Image:
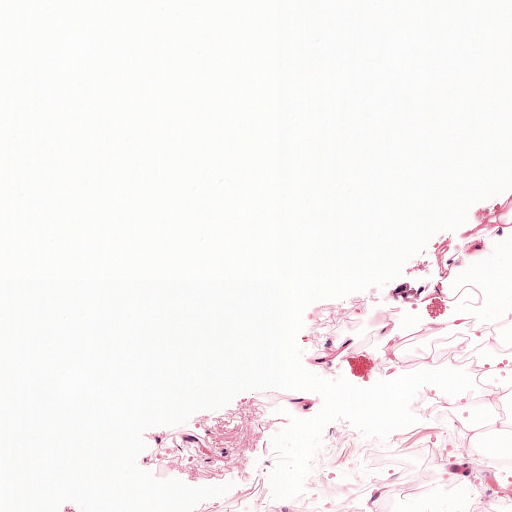
This is a crop of a whole-slide image: an H&E-stained breast-cancer sentinel lymph node section at roughly 10× magnification (the crop spans about 0.5 mm).
Question:
Trace the edge of each tumour region in this crop, as (x, y) pixel points.
Answer:
The outlined metastatic tumour's edge, as a closed clockwise path of 12 points: (405, 282), (411, 282), (414, 288), (424, 286), (424, 293), (418, 298), (408, 296), (407, 301), (398, 298), (393, 301), (389, 292), (397, 285).
Under 5% of the image area is annotated as tumour.